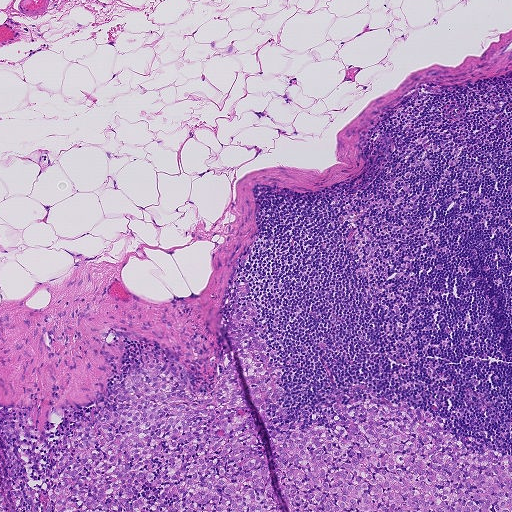
A 0.93-mm field of an H&E-stained sentinel lymph node from a breast-cancer patient (whole-slide image), shown at about 5×.
Two metastatic tumour regions, each outlined as a closed clockwise path in crop pixels (x, y), largest first: region 1: (242, 279), (282, 373), (268, 434), (332, 427), (336, 402), (366, 398), (434, 413), (472, 453), (507, 455), (511, 511), (43, 511), (48, 473), (78, 423), (126, 404), (110, 387), (165, 362), (189, 395), (206, 394), (229, 358); region 2: (0, 484), (2, 496), (8, 511), (0, 511).
The annotated tumour makes up about 20% of the crop.